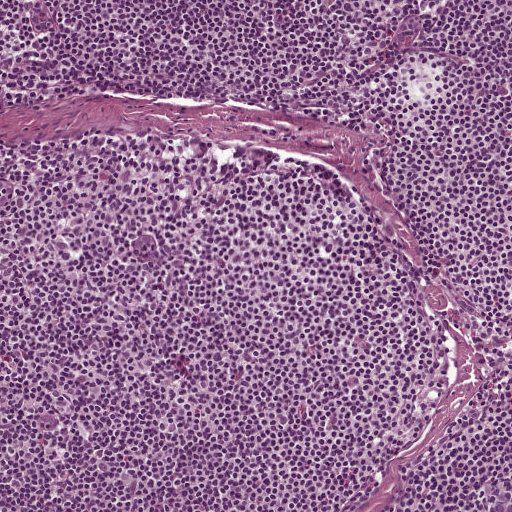
A 0.5-mm field of an H&E-stained sentinel lymph node from a breast-cancer patient (whole-slide image), shown at about 10×.